Question: 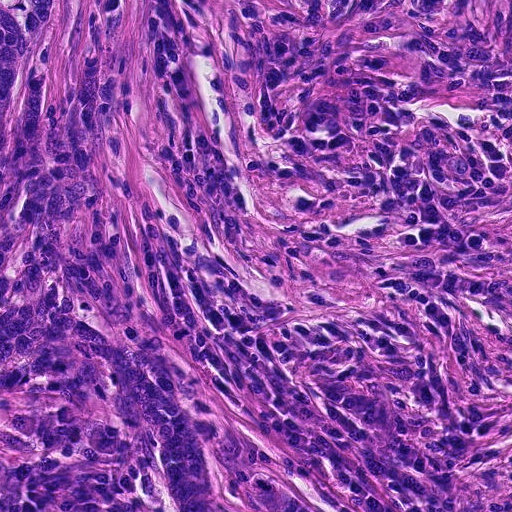
A 0.23-mm field of an H&E-stained sentinel lymph node from a breast-cancer patient (whole-slide image), shown at about 20×.
Estimate the proportion of this field that is metastatic tumour.

Choices:
 (A) none: no tumour is outlined
 (B) about 5% or less
 (C) about 25% to 45%
 (D) about 10% to 20%
 (E) about 50% or more

Answer: (C) about 25% to 45%
About 35% of the field is tumour.
Metastatic tumour outline, simplified to 10 points and listed clockwise in crop pixels (x, y): (0, 0), (60, 0), (42, 66), (115, 0), (202, 0), (125, 192), (139, 259), (239, 491), (237, 511), (0, 511).